H&E-stained section of a sentinel lymph node (breast cancer), from a whole-slide image, viewed at about 10×: the field is about 0.46 mm across.
Question: 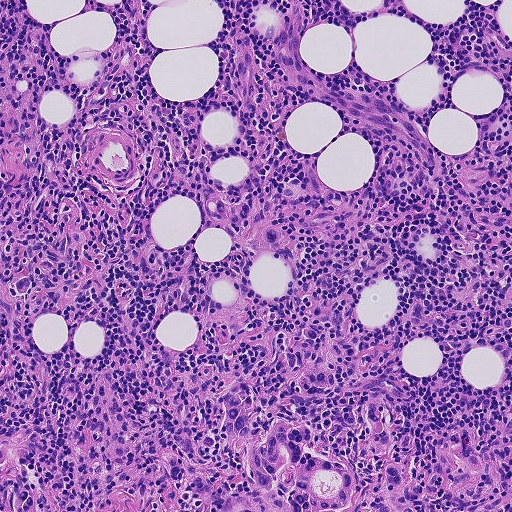
Roughly what share of this field is metastatic tumour?

Choices:
 (A) about 5% or less
 (B) none: no tumour is outlined
 (C) about 10% to 20%
 (D) about 25% to 45%
 (E) about 50% or more

Answer: (A) about 5% or less
Outlines of two tumour regions, largest first (closed clockwise paths, crop pixels): region 1: (233, 378), (250, 378), (264, 388), (263, 421), (280, 414), (312, 422), (322, 454), (356, 459), (362, 479), (390, 456), (407, 463), (421, 511), (210, 511), (180, 484), (163, 481), (155, 466), (180, 431), (196, 428), (204, 462), (254, 491), (221, 408); region 2: (21, 477), (34, 488), (38, 511), (10, 511), (11, 492).
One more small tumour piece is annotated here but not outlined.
About 5% of the field is tumour.